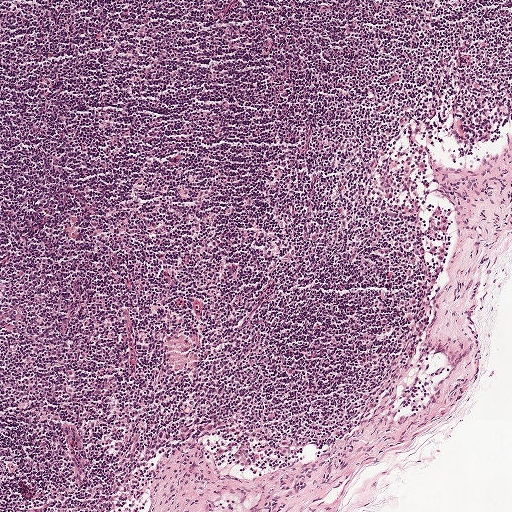
H&E-stained section of a sentinel lymph node (breast cancer), from a whole-slide image, viewed at about 5×: the field is about 1 mm across.
Question: Is there metastatic carcinoma in this field?
Answer: No, this field holds no outlined metastasis.